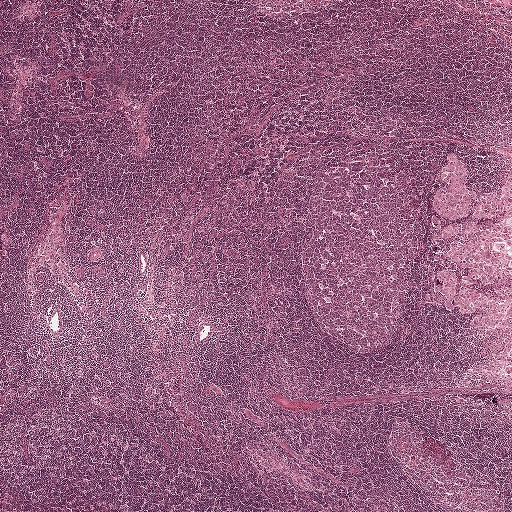
H&E-stained section of a sentinel lymph node (breast cancer), from a whole-slide image, viewed at about 2.5×: the field is about 2.0 mm across.
The outlined metastatic tumour's edge, as a closed clockwise path of 22 points: (511, 146), (511, 385), (485, 387), (465, 379), (466, 368), (481, 351), (480, 340), (462, 316), (442, 310), (424, 295), (433, 283), (436, 264), (430, 244), (432, 196), (442, 186), (438, 168), (449, 150), (462, 159), (472, 184), (494, 189), (509, 171), (507, 152).
The annotated tumour makes up about 5% of the crop.